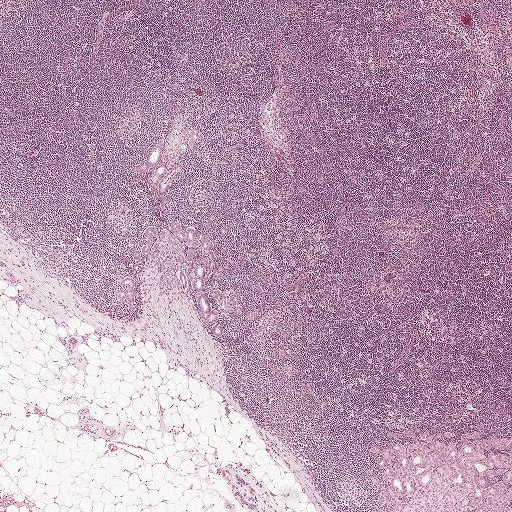
This is a crop of a whole-slide image: an H&E-stained breast-cancer sentinel lymph node section at roughly 2.5× magnification (the crop spans about 2.0 mm).
Question: Show where the tumour is in this image.
Answer: Outlines of eight tumour regions, largest first (closed clockwise paths, crop pixels): region 1: (406, 428), (432, 433), (444, 430), (457, 435), (478, 430), (486, 436), (510, 439), (511, 511), (378, 511), (377, 488), (367, 473), (369, 469), (380, 471), (376, 454), (369, 450), (374, 446), (387, 447), (390, 442), (387, 432); region 2: (174, 222), (194, 229), (197, 239), (205, 235), (212, 238), (223, 275), (219, 281), (212, 281), (212, 286), (222, 294), (221, 299), (209, 298), (219, 314), (222, 335), (214, 335), (198, 318), (190, 288), (163, 296), (157, 291), (156, 276), (147, 267), (143, 281), (136, 289), (137, 311), (131, 311), (116, 300), (115, 287), (123, 286), (117, 279), (119, 274), (140, 281), (142, 265), (133, 258), (138, 250), (143, 259), (147, 227), (166, 227); region 3: (173, 134), (174, 137), (186, 145), (186, 151), (184, 153), (181, 153), (181, 155), (179, 158), (172, 160), (170, 165), (167, 168), (162, 176), (154, 182), (152, 182), (150, 179), (161, 162), (164, 156), (169, 152), (170, 148), (172, 143), (170, 139), (170, 137); region 4: (159, 137), (163, 139), (163, 144), (157, 167), (142, 175), (134, 171), (134, 169), (146, 161); region 5: (181, 162), (183, 164), (170, 184), (166, 194), (161, 196), (156, 191), (157, 183), (161, 176); region 6: (226, 289), (229, 291), (230, 290), (232, 290), (235, 293), (235, 296), (234, 300), (231, 302), (226, 302), (231, 306), (231, 310), (230, 310), (223, 308), (220, 309), (219, 308), (219, 302), (221, 300), (226, 297), (224, 292); region 7: (186, 128), (193, 129), (196, 132), (195, 148), (193, 149), (188, 147), (187, 141), (184, 140), (184, 131); region 8: (162, 196), (165, 196), (171, 204), (171, 211), (170, 214), (167, 214), (163, 212), (160, 206), (160, 201).
Region 8 encloses a non-tumour hole of about 20% of its area.
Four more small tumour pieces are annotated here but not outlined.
Tumour covers about 5% of the frame.